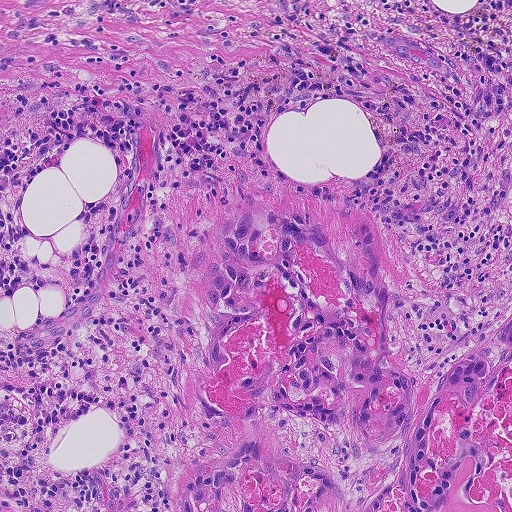
H&E-stained section of a sentinel lymph node (breast cancer), from a whole-slide image, viewed at about 10×: the field is about 0.46 mm across.
Tumour region outline (a closed clockwise path, crop pixels): (253, 185), (305, 187), (374, 214), (391, 260), (388, 357), (404, 377), (444, 374), (511, 307), (511, 511), (171, 511), (172, 490), (202, 452), (171, 310), (199, 237).
About 30% of the image area is annotated as tumour.